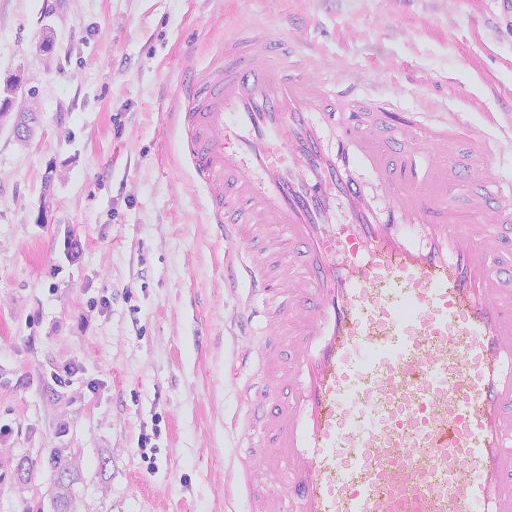
This is a crop of a whole-slide image: an H&E-stained breast-cancer sentinel lymph node section at roughly 20× magnification (the crop spans about 0.26 mm).
Two metastatic tumour regions, each outlined as a closed clockwise path in crop pixels (x, y), largest first: region 1: (0, 0), (206, 0), (184, 20), (173, 196), (195, 511), (0, 511); region 2: (453, 0), (511, 0), (511, 11), (468, 8).
About 35% of the image area is annotated as tumour.